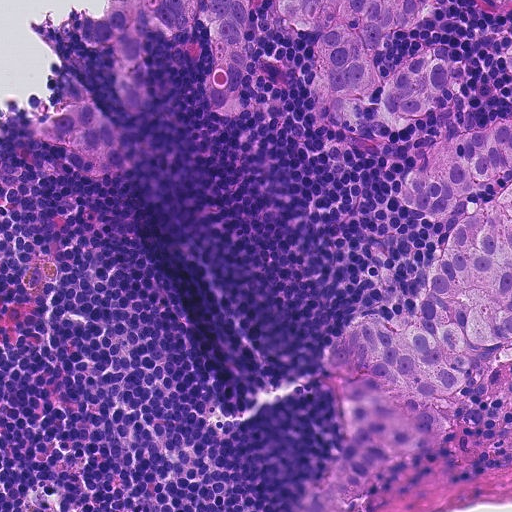
A 0.23-mm field of an H&E-stained sentinel lymph node from a breast-cancer patient (whole-slide image), shown at about 20×.
This field holds annotated metastatic tumour.
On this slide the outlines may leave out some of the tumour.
Boundaries of four metastatic tumour regions, simplified and listed clockwise, largest first: region 1: (511, 121), (511, 341), (472, 380), (439, 450), (374, 492), (363, 511), (296, 511), (346, 428), (318, 356), (336, 322), (372, 312), (409, 320), (465, 201), (448, 224), (411, 222), (392, 190), (410, 156), (478, 122); region 2: (101, 0), (258, 0), (254, 75), (239, 110), (216, 115), (201, 96), (209, 59), (196, 22), (150, 34), (155, 72), (122, 179), (83, 177), (58, 149), (19, 138), (26, 124), (62, 112), (64, 65), (90, 102), (122, 122), (108, 61), (75, 42), (70, 4), (94, 14); region 3: (431, 0), (428, 12), (402, 38), (367, 54), (376, 78), (418, 50), (455, 59), (462, 96), (428, 116), (392, 128), (374, 94), (365, 112), (336, 134), (307, 108), (318, 33), (292, 35), (268, 3); region 4: (511, 37), (511, 75), (500, 48).
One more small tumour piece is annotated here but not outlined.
The annotated tumour makes up about 30% of the crop.